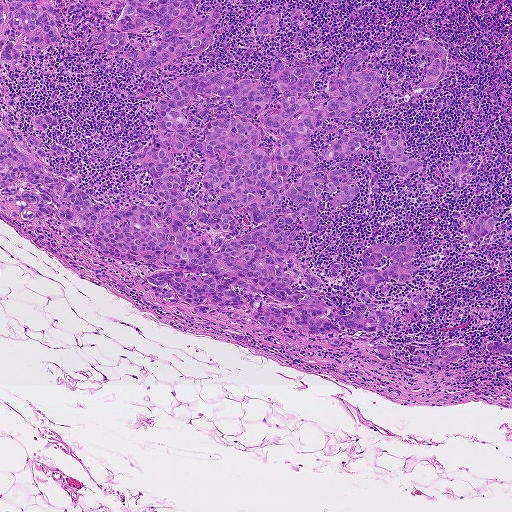
H&E-stained section of a sentinel lymph node (breast cancer), from a whole-slide image, viewed at about 5×: the field is about 0.93 mm across.
Outlines of the eight largest metastatic tumour regions, each a closed clockwise path in crop pixels (x, y), largest first: region 1: (362, 48), (376, 105), (313, 150), (396, 130), (425, 170), (368, 142), (359, 197), (324, 192), (286, 271), (349, 316), (365, 248), (421, 237), (419, 270), (370, 301), (428, 295), (382, 332), (201, 314), (145, 281), (169, 268), (0, 196), (0, 118), (20, 146), (51, 113), (36, 136), (72, 150), (48, 168), (163, 206), (126, 156), (164, 85), (231, 67), (270, 90), (262, 114), (280, 94), (269, 62), (324, 64), (310, 97); region 2: (122, 0), (198, 0), (195, 14), (212, 16), (218, 8), (216, 28), (228, 28), (206, 53), (138, 72), (123, 56), (160, 43), (160, 26), (126, 32), (128, 46), (120, 54), (108, 55), (91, 39), (94, 32), (113, 30); region 3: (0, 0), (51, 0), (59, 26), (59, 38), (52, 46), (21, 61), (18, 67), (9, 67), (0, 62), (0, 49), (9, 27), (5, 18), (0, 26); region 4: (428, 40), (440, 42), (446, 52), (446, 64), (444, 75), (437, 85), (426, 89), (414, 88), (424, 76), (428, 65), (432, 63), (431, 58), (414, 51), (415, 43); region 5: (494, 339), (511, 343), (511, 356), (496, 357), (485, 352), (484, 348), (465, 348), (459, 358), (449, 364), (438, 366), (429, 359), (447, 347), (459, 344), (468, 346), (479, 347), (485, 346); region 6: (492, 215), (494, 217), (495, 228), (476, 240), (464, 240), (475, 221), (481, 217), (485, 220); region 7: (273, 14), (278, 16), (279, 19), (271, 35), (265, 36), (252, 29), (257, 20), (262, 15); region 8: (388, 345), (393, 353), (391, 359), (379, 359), (375, 352), (376, 346).
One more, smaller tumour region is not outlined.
About 30% of this field is tumour.